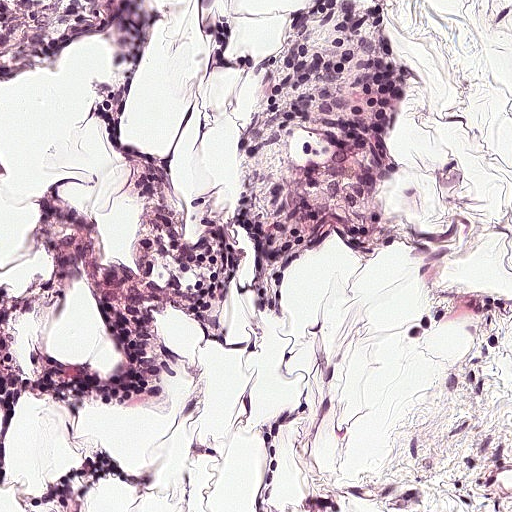
H&E-stained section of a sentinel lymph node (breast cancer), from a whole-slide image, viewed at about 20×: the field is about 0.25 mm across.
Question: Is there metastatic carcinoma in this field?
Answer: No, this field holds no outlined metastasis.